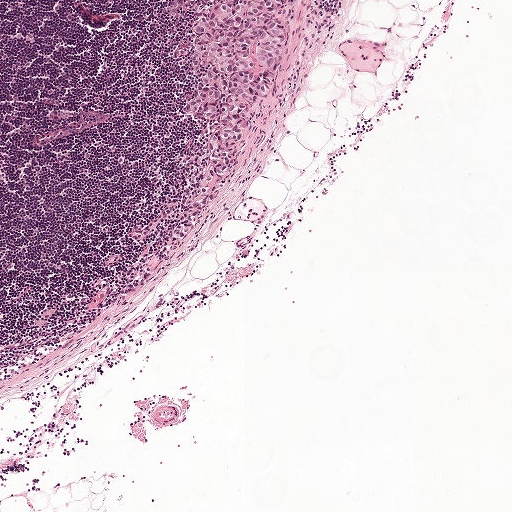
Lymph node section stained with H&E, from a whole-slide image of a breast-cancer sentinel node. Magnification about 5×, about 1 mm across the frame.
Question: Does this lymph node field contain metastatic tumour?
Answer: Yes.
The outlined metastatic tumour's edge, as a closed clockwise path of 18 points: (198, 0), (295, 0), (295, 16), (277, 66), (247, 116), (238, 159), (220, 197), (185, 244), (171, 249), (166, 246), (204, 167), (214, 134), (190, 110), (188, 98), (195, 71), (175, 51), (192, 32), (189, 24).
Tumour covers about 5% of the frame.